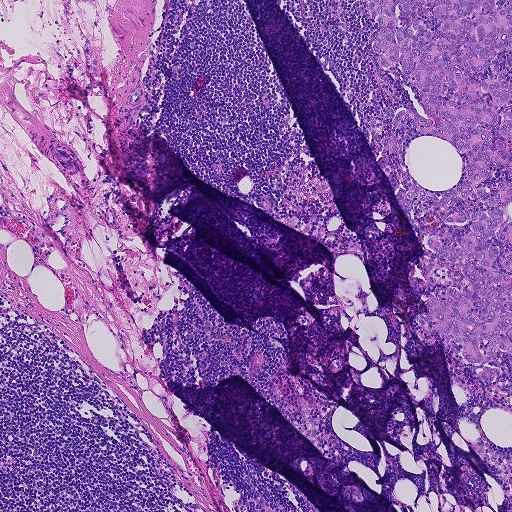
H&E-stained section of a sentinel lymph node (breast cancer), from a whole-slide image, viewed at about 5×: the field is about 0.93 mm across.
Outlines of three tumour regions, largest first (closed clockwise paths, crop pixels): region 1: (367, 0), (511, 0), (511, 358), (500, 352), (502, 376), (488, 384), (453, 341), (426, 342), (412, 322), (425, 291), (417, 258), (436, 222), (406, 197), (401, 157), (381, 142), (393, 134), (396, 109), (411, 101), (390, 75), (394, 94), (382, 95), (370, 64), (376, 31); region 2: (475, 423), (478, 423), (484, 429), (491, 444), (506, 452), (511, 451), (511, 499), (507, 496), (502, 489), (500, 481), (488, 469), (468, 440), (476, 442), (478, 438), (477, 430), (474, 425); region 3: (326, 0), (342, 0), (342, 14), (336, 18), (329, 13), (325, 5).
About 15% of this field is tumour.